Question: 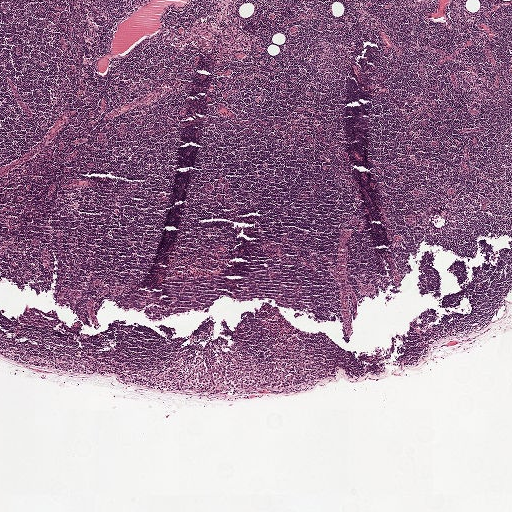
A 2.0-mm field of an H&E-stained sentinel lymph node from a breast-cancer patient (whole-slide image), shown at about 2.5×.
About how much of this crop is taken up by metastatic carcinoma?

Choices:
 (A) none: no tumour is outlined
 (B) about 25% to 45%
 (C) about 10% to 20%
 (D) about 50% or more
 (E) about 5% or less

Answer: (E) about 5% or less
Under 5% of the field is tumour.
One metastatic tumour region; its boundary, reduced to 12 corners and listed clockwise: (205, 353), (219, 361), (242, 357), (262, 364), (276, 385), (275, 391), (260, 396), (178, 393), (148, 386), (137, 377), (137, 370), (180, 355).